This is a crop of a whole-slide image: an H&E-stained breast-cancer sentinel lymph node section at roughly 5× magnification (the crop spans about 0.93 mm).
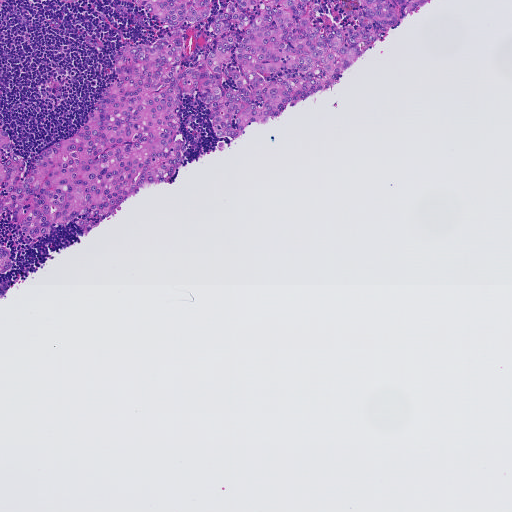
Outlines of four tumour regions, largest first (closed clockwise paths, crop pixels): region 1: (0, 0), (312, 0), (319, 21), (377, 37), (338, 82), (250, 123), (225, 150), (206, 102), (183, 93), (178, 136), (188, 154), (174, 180), (143, 188), (92, 230), (73, 223), (27, 240), (13, 216), (0, 216), (5, 184), (0, 189); region 2: (355, 0), (385, 0), (397, 11), (400, 18), (398, 25), (392, 29), (385, 29), (378, 26), (366, 17); region 3: (0, 242), (8, 246), (13, 260), (13, 268), (0, 276); region 4: (410, 0), (433, 0), (416, 12), (408, 13), (405, 7).
Tumour covers about 20% of the frame.